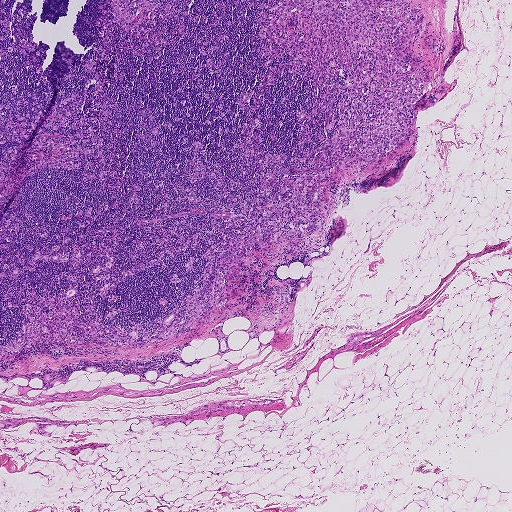
Lymph node section stained with H&E, from a whole-slide image of a breast-cancer sentinel node. Magnification about 2.5×, about 1.9 mm across the frame.